Question: 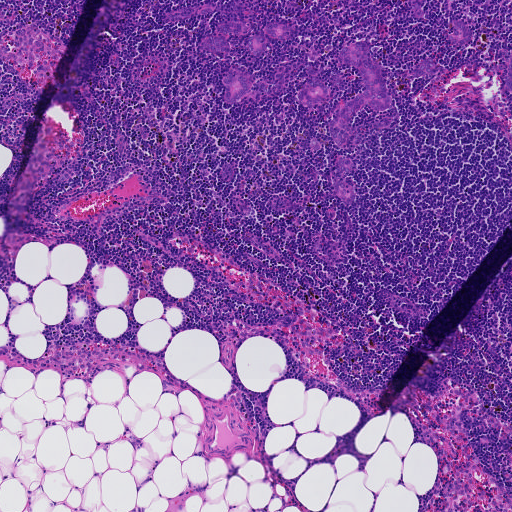
A 0.93-mm field of an H&E-stained sentinel lymph node from a breast-cancer patient (whole-slide image), shown at about 5×.
About how much of this crop is taken up by metastatic carcinoma?

Choices:
 (A) none: no tumour is outlined
 (B) about 50% or more
 (C) about 10% to 20%
 (D) about 25% to 45%
 (E) about 5% or less

Answer: (E) about 5% or less
The eight largest tumour regions' boundaries, simplified and listed clockwise, largest first: region 1: (358, 42), (379, 49), (372, 57), (386, 80), (391, 101), (390, 106), (381, 110), (370, 108), (365, 104), (354, 114), (351, 135), (346, 143), (341, 147), (336, 145), (330, 134), (330, 123), (345, 102), (364, 92), (364, 82), (360, 71), (356, 67), (340, 62), (338, 57), (343, 48); region 2: (340, 155), (344, 156), (354, 162), (352, 172), (347, 174), (344, 179), (353, 184), (357, 194), (356, 199), (353, 203), (348, 203), (335, 194), (331, 177), (336, 168), (335, 158); region 3: (232, 20), (249, 24), (250, 29), (248, 34), (243, 36), (232, 34), (227, 36), (230, 46), (229, 52), (218, 52), (203, 50), (200, 46), (201, 41), (205, 38), (220, 35), (216, 30), (217, 25); region 4: (310, 66), (314, 69), (315, 75), (318, 79), (326, 85), (329, 95), (323, 104), (313, 106), (308, 106), (298, 102), (298, 94), (309, 76), (307, 71); region 5: (234, 69), (248, 74), (251, 84), (244, 98), (232, 103), (227, 103), (224, 99), (225, 89), (222, 84), (229, 70); region 6: (458, 20), (470, 28), (472, 38), (464, 44), (459, 44), (449, 41), (449, 36), (456, 29), (452, 26), (453, 21); region 7: (258, 32), (263, 34), (267, 44), (263, 54), (259, 57), (250, 55), (247, 50), (247, 45), (251, 35); region 8: (271, 22), (281, 22), (290, 27), (290, 38), (281, 41), (270, 36), (264, 30).
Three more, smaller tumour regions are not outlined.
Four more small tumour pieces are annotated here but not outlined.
About 5% of the field is tumour.